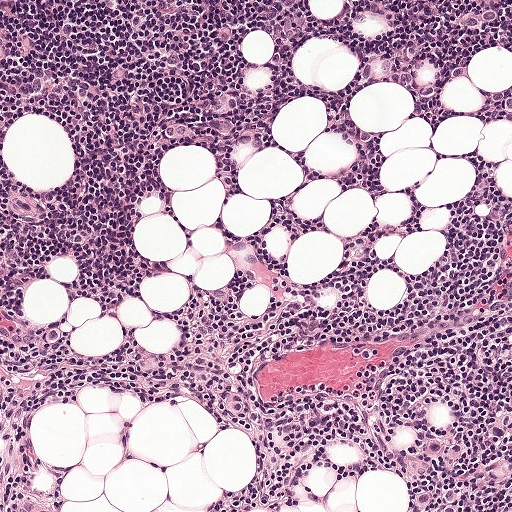
This is a crop of a whole-slide image: an H&E-stained breast-cancer sentinel lymph node section at roughly 10× magnification (the crop spans about 0.5 mm).
The outlined metastatic tumour's edge, as a closed clockwise path of 9 points: (511, 389), (511, 511), (400, 511), (403, 460), (412, 440), (438, 425), (456, 432), (475, 432), (495, 398).
Tumour covers about 5% of the frame.